Question: 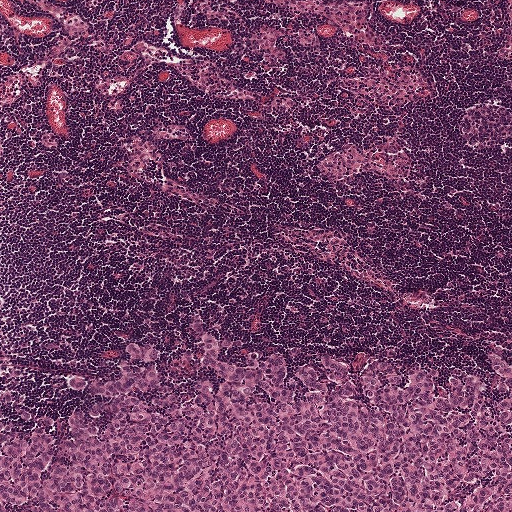
A 1-mm field of an H&E-stained sentinel lymph node from a breast-cancer patient (whole-slide image), shown at about 5×.
Roughly what share of this field is metastatic tumour?

Choices:
 (A) about 50% or more
 (B) about 25% to 45%
 (C) about 10% to 20%
 (D) about 5% or less
 (E) none: no tumour is outlined

Answer: (B) about 25% to 45%
About 30% of the field is tumour.
The outlined metastatic tumour's edge, as a closed clockwise path of 13 points: (205, 332), (256, 345), (409, 345), (448, 358), (511, 347), (511, 511), (0, 511), (0, 417), (58, 399), (66, 375), (112, 372), (122, 342), (179, 349).